Question: 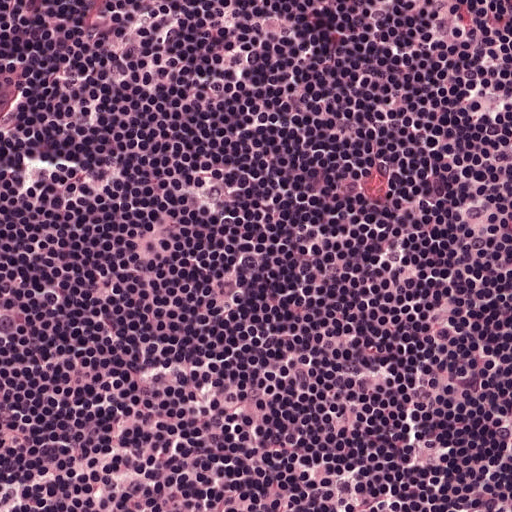
Which magnification is this H&E lymph node field most likely shown at?

Choices:
 (A) about 20×
 (B) about 40×
 (C) about 2.5×
 (D) about 10×
 (E) about 5×

Answer: (A) about 20×
H&E-stained section of a sentinel lymph node (breast cancer), from a whole-slide image, viewed at about 20×: the field is about 0.25 mm across.